Image:
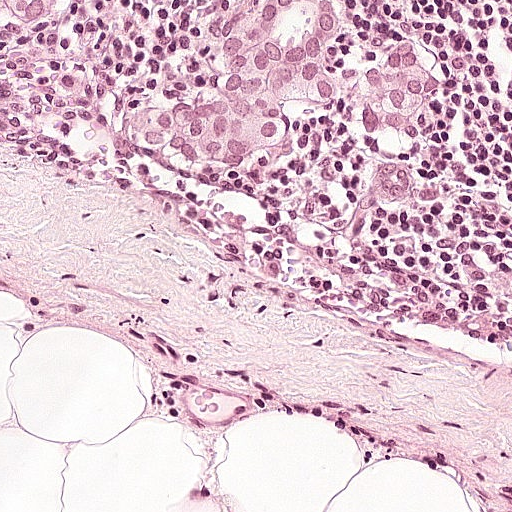
A 0.25-mm field of an H&E-stained sentinel lymph node from a breast-cancer patient (whole-slide image), shown at about 20×.
Question:
Which parts of this field are metastatic tumour? Answer with the outline of each region, in pixels.
Answer:
Boundaries of two metastatic tumour regions, simplified and listed clockwise, largest first: region 1: (234, 0), (338, 0), (343, 35), (335, 62), (349, 68), (366, 66), (396, 42), (416, 43), (434, 71), (429, 116), (416, 130), (396, 135), (329, 107), (294, 107), (282, 114), (286, 146), (250, 150), (206, 175), (113, 143), (116, 98), (207, 71), (212, 12); region 2: (0, 0), (47, 0), (47, 7), (42, 18), (29, 26), (16, 26), (0, 22).
About 10% of the image area is annotated as tumour.